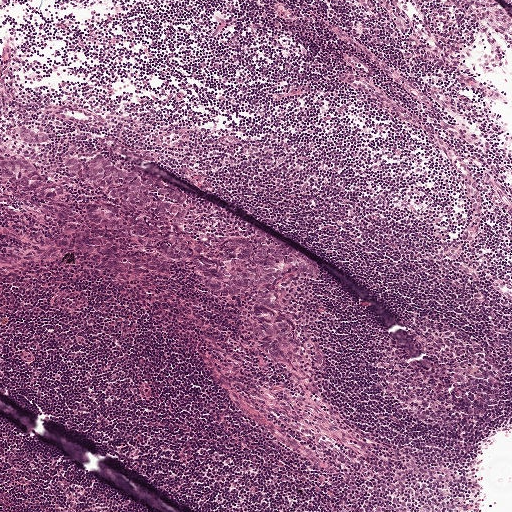
A 1-mm field of an H&E-stained sentinel lymph node from a breast-cancer patient (whole-slide image), shown at about 5×.
Question: Which parts of this field are metastatic tumour?
Answer: Outlines of four tumour regions, largest first (closed clockwise paths, crop pixels): region 1: (108, 206), (144, 223), (185, 232), (203, 244), (239, 237), (277, 244), (307, 259), (320, 279), (286, 280), (279, 293), (280, 301), (296, 316), (311, 357), (294, 366), (272, 358), (260, 347), (252, 326), (253, 300), (211, 296), (187, 264), (103, 234), (85, 218), (86, 208); region 2: (76, 154), (88, 159), (99, 155), (119, 166), (137, 169), (176, 186), (189, 201), (187, 221), (184, 224), (176, 224), (150, 219), (106, 200), (96, 190), (70, 178), (64, 164), (68, 157); region 3: (0, 142), (14, 148), (34, 167), (46, 174), (60, 190), (60, 198), (57, 201), (43, 201), (31, 193), (13, 187), (0, 177); region 4: (24, 126), (32, 128), (34, 132), (37, 131), (48, 134), (49, 140), (34, 145), (21, 142), (17, 137), (18, 129).
About 5% of this field is tumour.

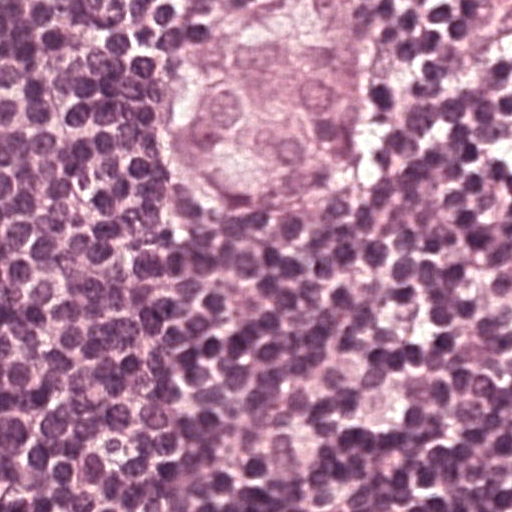
This is a crop of a whole-slide image: an H&E-stained breast-cancer sentinel lymph node section at roughly 40× magnification (the crop spans about 0.12 mm).
Question: Which parts of this field are metastatic tumour?
Answer: Tumour region outline (a closed clockwise path, crop pixels): (365, 0), (413, 38), (410, 106), (373, 215), (314, 250), (205, 238), (151, 192), (151, 119), (164, 69), (273, 1).
About 20% of the image area is annotated as tumour.

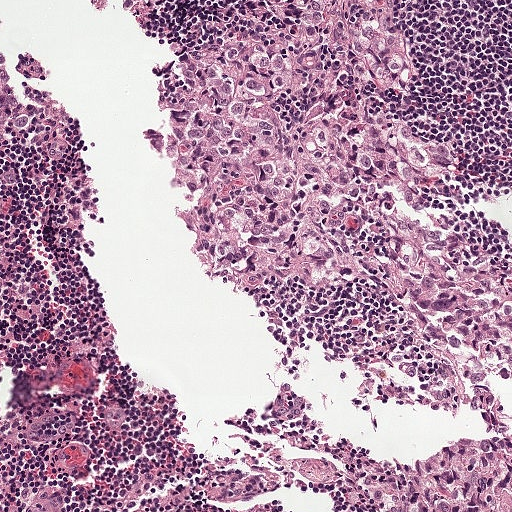
A 0.5-mm field of an H&E-stained sentinel lymph node from a breast-cancer patient (whole-slide image), shown at about 10×.
Question: Which parts of this field are metastatic tumour?
Answer: Boundaries of four metastatic tumour regions, simplified and listed clockwise, largest first: region 1: (395, 0), (418, 76), (407, 109), (446, 160), (445, 183), (421, 193), (422, 209), (511, 261), (511, 390), (318, 323), (253, 286), (216, 247), (170, 138), (169, 84), (240, 3); region 2: (511, 444), (511, 511), (385, 511), (362, 488), (365, 479), (376, 472), (432, 462), (454, 445); region 3: (0, 55), (13, 97), (18, 104), (33, 115), (33, 123), (24, 134), (0, 140); region 4: (131, 0), (177, 0), (175, 18), (150, 18).
The annotated tumour makes up about 35% of the crop.

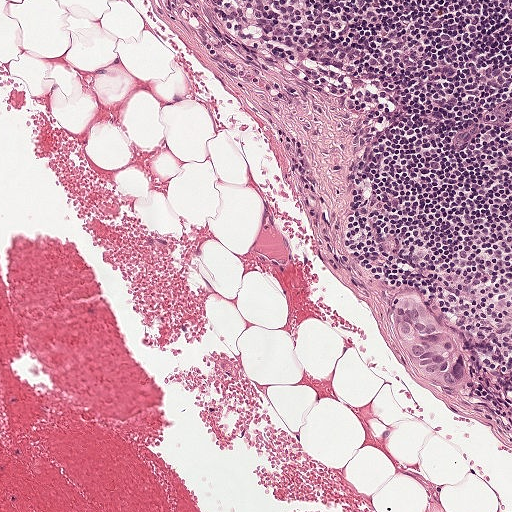
This is a crop of a whole-slide image: an H&E-stained breast-cancer sentinel lymph node section at roughly 10× magnification (the crop spans about 0.5 mm).
Question: Which parts of this field are metastatic tumour?
Answer: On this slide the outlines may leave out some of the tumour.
Metastatic tumour outline, simplified to 12 points and listed clockwise in crop pixels (x, y): (409, 286), (426, 292), (460, 335), (467, 355), (467, 370), (460, 388), (448, 389), (438, 387), (404, 363), (398, 340), (388, 321), (391, 298).
Under 5% of the image area is annotated as tumour.